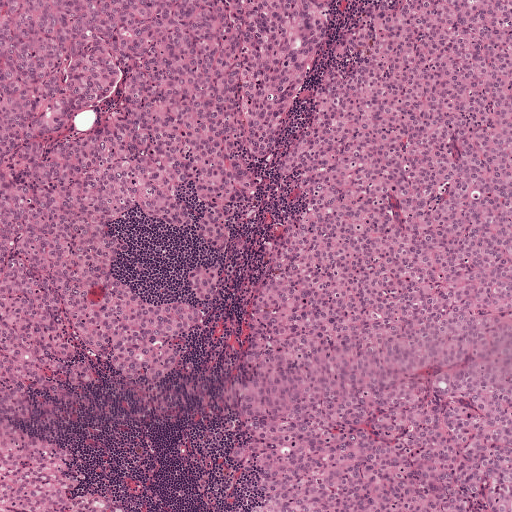
A 1-mm field of an H&E-stained sentinel lymph node from a breast-cancer patient (whole-slide image), shown at about 5×.
Two metastatic tumour regions, each outlined as a closed clockwise path in crop pixels (x, y), largest first: region 1: (373, 0), (511, 0), (511, 511), (253, 511), (252, 478), (231, 468), (223, 404), (232, 357), (261, 267), (295, 216), (297, 194), (277, 174), (312, 116), (340, 30); region 2: (0, 0), (337, 0), (252, 216), (222, 254), (214, 299), (187, 290), (205, 241), (128, 217), (124, 228), (131, 251), (117, 273), (206, 313), (198, 366), (131, 386), (112, 369), (88, 412), (37, 393), (33, 426), (71, 444), (98, 486), (131, 511), (0, 511).
About 85% of this field is tumour.